Image:
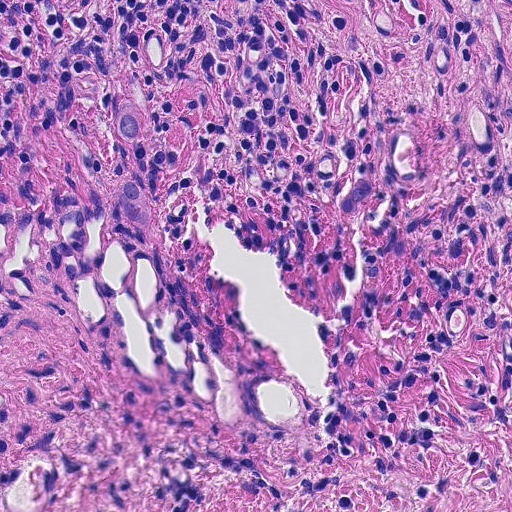
H&E-stained section of a sentinel lymph node (breast cancer), from a whole-slide image, viewed at about 20×: the field is about 0.23 mm across.
Question:
Where is the metastatic tumour in this field?
Answer:
One metastatic tumour region; its boundary, reduced to 15 corners and listed clockwise: (123, 98), (146, 120), (138, 147), (140, 174), (150, 200), (153, 228), (148, 228), (124, 214), (0, 225), (0, 221), (122, 210), (118, 187), (132, 162), (119, 137), (115, 108).
Under 5% of this field is tumour.